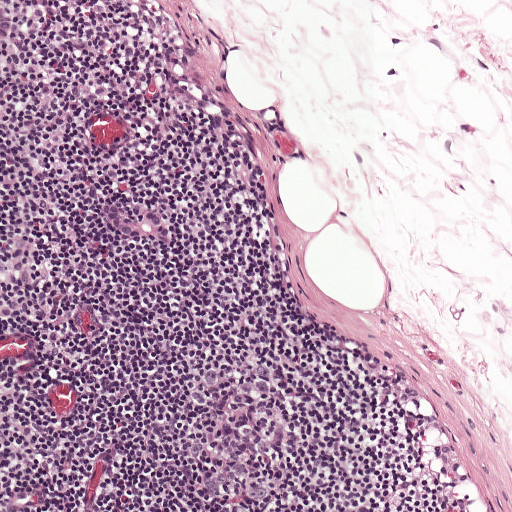
A 0.5-mm field of an H&E-stained sentinel lymph node from a breast-cancer patient (whole-slide image), shown at about 10×.
Question: Where is the metastatic tumour in this field? Give each region's outline as (x, y) pixel points.
Answer: The outlined metastatic tumour's edge, as a closed clockwise path of 13 points: (107, 201), (133, 201), (153, 207), (172, 220), (176, 228), (177, 238), (174, 248), (164, 250), (146, 244), (137, 244), (128, 240), (100, 215), (100, 205).
Under 5% of this field is tumour.